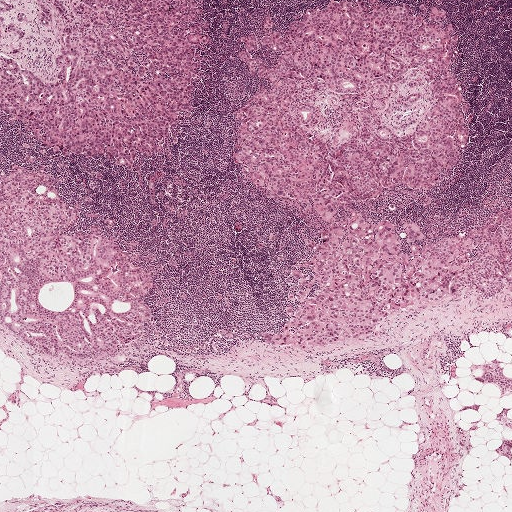
H&E-stained section of a sentinel lymph node (breast cancer), from a whole-slide image, viewed at about 2.5×: the field is about 2.0 mm across.
This field holds annotated metastatic tumour.
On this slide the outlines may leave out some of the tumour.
Outlines of eight tumour regions, largest first (closed clockwise paths, crop pixels): region 1: (371, 0), (446, 10), (469, 138), (432, 189), (351, 206), (407, 254), (511, 205), (511, 285), (416, 301), (365, 339), (273, 345), (263, 333), (302, 308), (292, 270), (313, 279), (329, 228), (233, 160), (235, 113), (270, 86), (238, 54), (279, 55), (241, 39); region 2: (69, 0), (199, 0), (203, 12), (196, 21), (212, 42), (200, 48), (192, 110), (166, 138), (171, 155), (138, 154), (132, 171), (102, 155), (96, 160), (56, 155), (20, 122), (10, 125), (0, 113), (0, 53), (49, 83), (57, 72), (61, 28), (82, 26); region 3: (12, 164), (42, 164), (77, 212), (76, 222), (62, 234), (87, 233), (97, 225), (123, 250), (138, 241), (132, 254), (142, 256), (136, 265), (154, 283), (146, 301), (151, 318), (114, 357), (80, 364), (52, 360), (0, 320), (0, 176), (8, 174); region 4: (498, 358), (505, 361), (499, 364), (503, 367), (503, 374), (511, 378), (511, 392), (501, 397), (501, 387), (492, 383), (484, 384), (478, 382), (472, 377), (474, 374), (480, 374), (484, 364); region 5: (416, 222), (424, 235), (424, 240), (414, 243), (408, 242), (403, 226), (405, 223); region 6: (1, 15), (7, 23), (15, 23), (20, 25), (26, 32), (26, 36), (20, 38), (15, 34), (12, 35), (6, 35), (0, 24); region 7: (34, 0), (45, 0), (50, 8), (52, 19), (49, 27), (43, 27), (40, 8); region 8: (502, 439), (511, 440), (511, 449), (511, 452), (511, 456), (510, 462), (509, 459), (503, 456), (500, 456), (494, 450), (500, 446), (502, 442).
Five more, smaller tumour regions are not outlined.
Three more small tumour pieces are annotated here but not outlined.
The annotated tumour makes up about 40% of the crop.